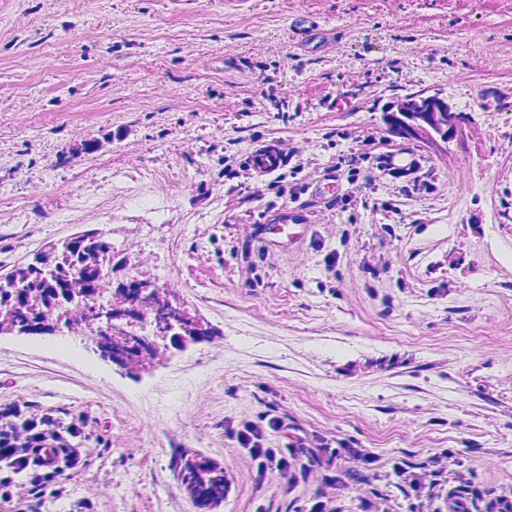
This is a crop of a whole-slide image: an H&E-stained breast-cancer sentinel lymph node section at roughly 20× magnification (the crop spans about 0.23 mm).
Outlines of five tumour regions, largest first (closed clockwise paths, crop pixels): region 1: (110, 222), (158, 228), (182, 272), (245, 336), (162, 381), (188, 427), (229, 452), (238, 499), (224, 511), (178, 511), (132, 474), (130, 413), (92, 375), (0, 353), (0, 256), (54, 232); region 2: (440, 84), (480, 119), (478, 154), (436, 155), (388, 136), (375, 110), (388, 86); region 3: (259, 136), (309, 151), (274, 186), (196, 213), (182, 198), (202, 162); region 4: (157, 113), (144, 134), (98, 163), (40, 174), (46, 149), (104, 120); region 5: (392, 343), (425, 352), (421, 374), (368, 386), (318, 371), (332, 355).
About 20% of this field is tumour.